Image:
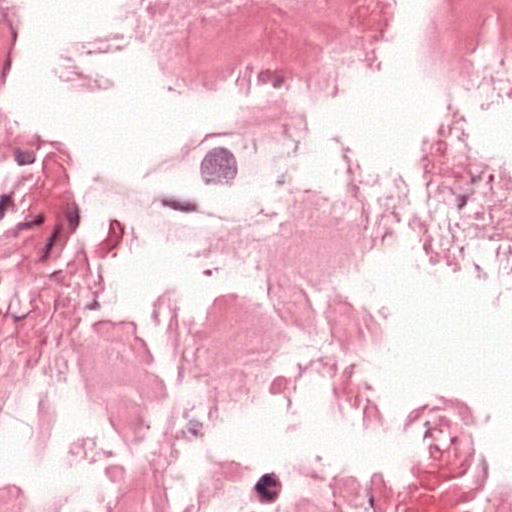
This is a crop of a whole-slide image: an H&E-stained breast-cancer sentinel lymph node section at roughly 40× magnification (the crop spans about 0.12 mm).
Question:
Trace the edge of each tumour region in this crop, as (x, y) pixel points.
Answer:
The outlined metastatic tumour's edge, as a closed clockwise path of 12 points: (220, 130), (288, 133), (297, 146), (292, 170), (279, 191), (247, 195), (199, 188), (177, 178), (132, 180), (145, 159), (168, 150), (195, 133).
About 5% of this field is tumour.